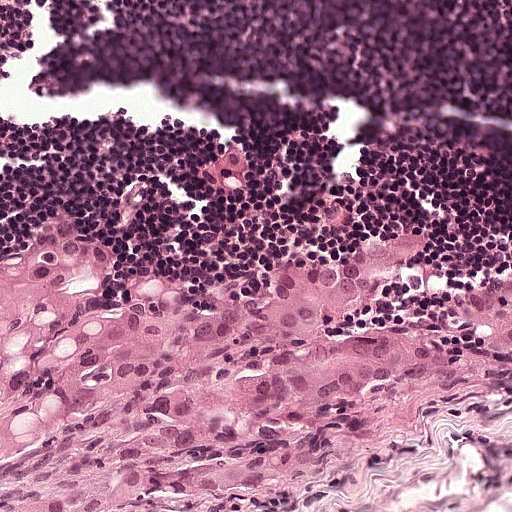
H&E-stained section of a sentinel lymph node (breast cancer), from a whole-slide image, viewed at about 20×: the field is about 0.25 mm across.
Question: Is there metastatic carcinoma in this field?
Answer: Yes.
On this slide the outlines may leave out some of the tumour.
Tumour region outline (a closed clockwise path, crop pixels): (81, 205), (136, 277), (298, 255), (377, 224), (410, 227), (476, 270), (511, 251), (511, 382), (348, 453), (142, 508), (0, 511), (0, 216).
About 45% of the image area is annotated as tumour.